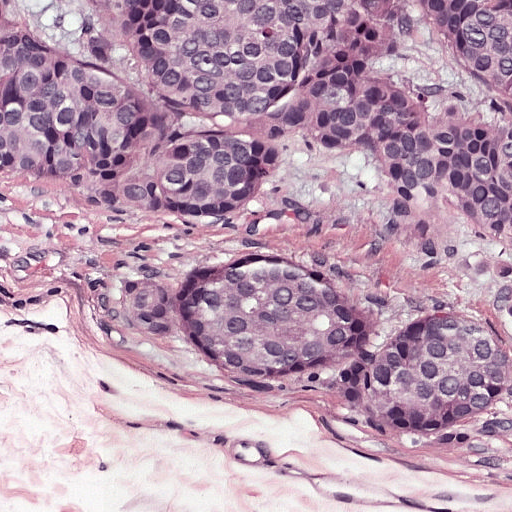
This is a crop of a whole-slide image: an H&E-stained breast-cancer sentinel lymph node section at roughly 20× magnification (the crop spans about 0.25 mm).
Tumour region outline (a closed clockwise path, crop pixels): (0, 0), (511, 0), (511, 427), (482, 451), (387, 440), (122, 333), (39, 224), (0, 191).
About 70% of this field is tumour.